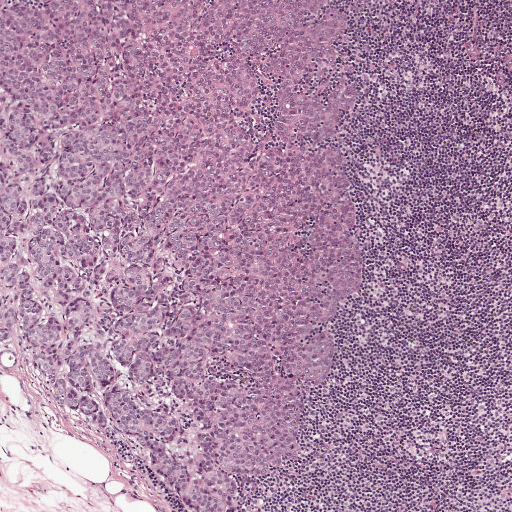
H&E-stained section of a sentinel lymph node (breast cancer), from a whole-slide image, viewed at about 5×: the field is about 1 mm across.
Metastatic tumour outline, simplified to 21 points and listed clockwise in crop pixels (x, y): (0, 0), (343, 5), (339, 42), (360, 91), (336, 136), (362, 274), (331, 324), (315, 323), (312, 336), (331, 332), (338, 360), (324, 387), (304, 392), (297, 462), (271, 480), (226, 474), (239, 505), (266, 511), (191, 511), (142, 459), (1, 347).
About 60% of this field is tumour.